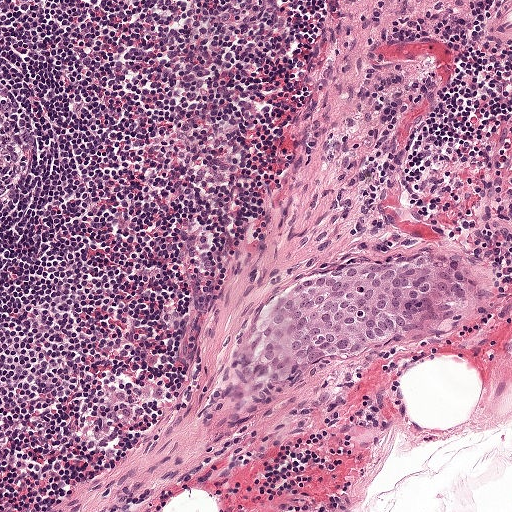
A 0.5-mm field of an H&E-stained sentinel lymph node from a breast-cancer patient (whole-slide image), shown at about 10×.
Question: Is any metastatic breast cancer visible in this crop?
Answer: Yes.
The outlined metastatic tumour's edge, as a closed clockwise path of 14 points: (451, 250), (467, 257), (473, 274), (450, 317), (384, 347), (332, 359), (290, 379), (273, 394), (240, 396), (243, 358), (293, 288), (332, 276), (368, 259), (410, 262).
About 5% of the image area is annotated as tumour.